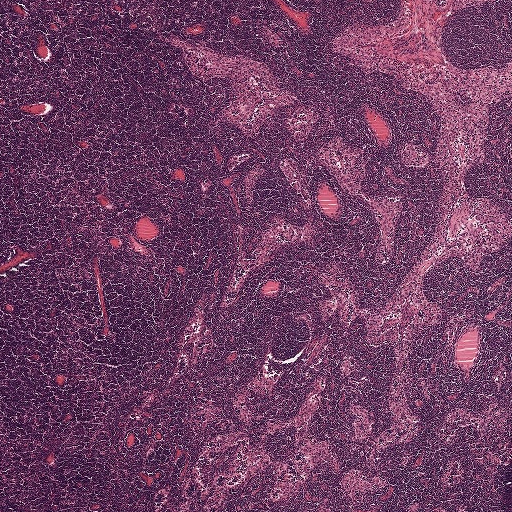
Lymph node section stained with H&E, from a whole-slide image of a breast-cancer sentinel node. Magnification about 2.5×, about 2.0 mm across the frame.